Question: 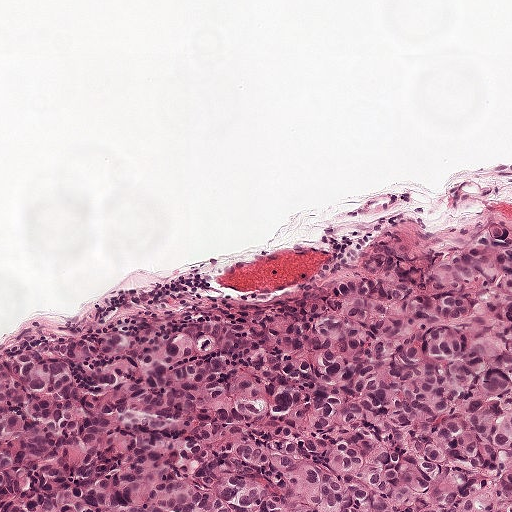
This is a crop of a whole-slide image: an H&E-stained breast-cancer sentinel lymph node section at roughly 10× magnification (the crop spans about 0.5 mm).
Roughly what share of this field is metastatic tumour?

Choices:
 (A) about 25% to 45%
 (B) about 10% to 20%
 (C) none: no tumour is outlined
 (D) about 5% or less
 (E) about 50% or more

Answer: (E) about 50% or more
About 50% of the field is tumour.
One metastatic tumour region; its boundary, reduced to 9 corners and listed clockwise: (511, 196), (511, 511), (0, 511), (0, 355), (23, 340), (136, 289), (321, 274), (321, 252), (409, 209).